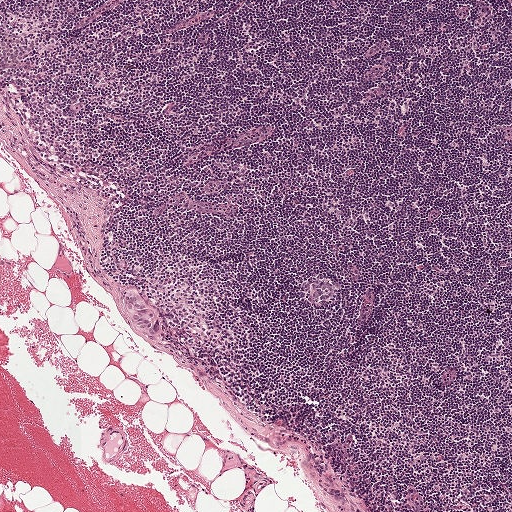
Lymph node section stained with H&E, from a whole-slide image of a breast-cancer sentinel node. Magnification about 5×, about 1 mm across the frame.
This field holds annotated metastatic tumour.
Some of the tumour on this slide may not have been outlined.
The outlined metastatic tumour's edge, as a closed clockwise path of 11 points: (131, 285), (140, 288), (157, 310), (160, 319), (160, 327), (157, 336), (146, 335), (129, 324), (126, 312), (121, 303), (122, 291).
The annotated tumour makes up under 5% of the crop.